This is a crop of a whole-slide image: an H&E-stained breast-cancer sentinel lymph node section at roughly 5× magnification (the crop spans about 1 mm).
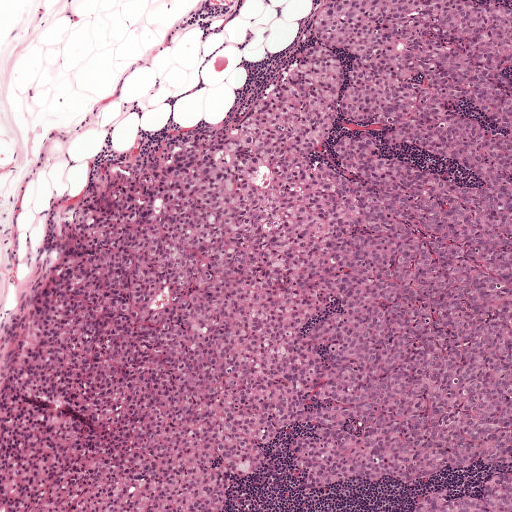
Question: Show where the tumour is in this image.
Answer: The outlined metastatic tumour's edge, as a closed clockwise path of 10 points: (322, 0), (511, 0), (511, 511), (0, 511), (0, 335), (69, 214), (116, 158), (141, 158), (238, 114), (305, 41).
About 80% of the image area is annotated as tumour.